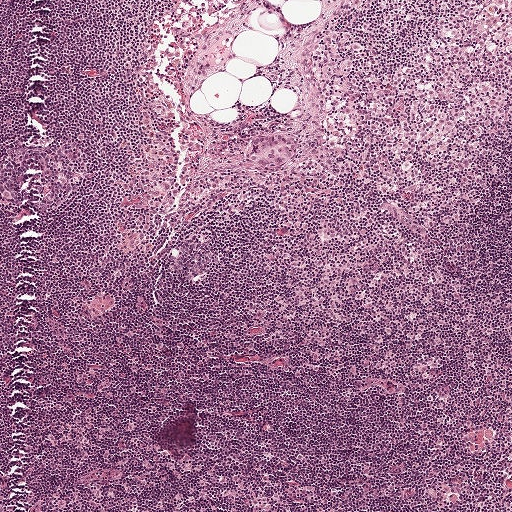
A 1-mm field of an H&E-stained sentinel lymph node from a breast-cancer patient (whole-slide image), shown at about 5×.
Metastatic tumour outline, simplified to 10 points and listed clockwise in crop pixels (x, y): (273, 135), (294, 140), (297, 144), (296, 158), (294, 161), (272, 172), (247, 169), (242, 163), (241, 157), (254, 136).
The annotated tumour makes up under 5% of the crop.